Question: 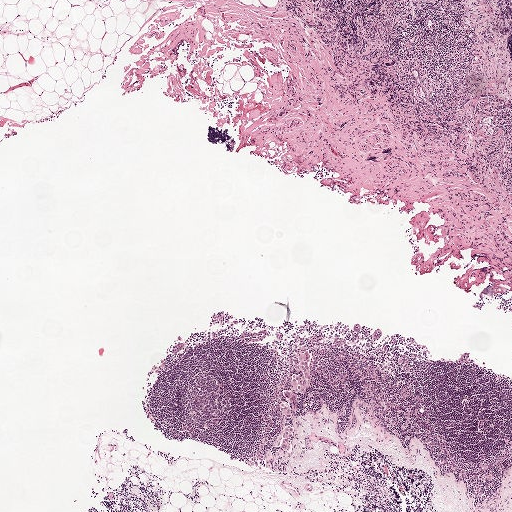
Lymph node section stained with H&E, from a whole-slide image of a breast-cancer sentinel node. Magnification about 2.5×, about 2.0 mm across the frame.
About how much of this crop is taken up by metastatic carcinoma?

Choices:
 (A) about 5% or less
 (B) about 10% to 20%
 (C) about 50% or more
 (D) none: no tumour is outlined
 (E) about 25% to 45%

Answer: (A) about 5% or less
Under 5% of the field is tumour.
Metastatic tumour outline, simplified to 23 points and listed clockwise in crop pixels (x, y): (308, 350), (310, 355), (308, 363), (310, 385), (306, 393), (298, 396), (299, 404), (297, 408), (285, 420), (285, 424), (292, 428), (292, 440), (287, 451), (283, 451), (279, 448), (282, 435), (279, 407), (284, 400), (284, 393), (290, 390), (293, 371), (296, 369), (296, 355).
Question: 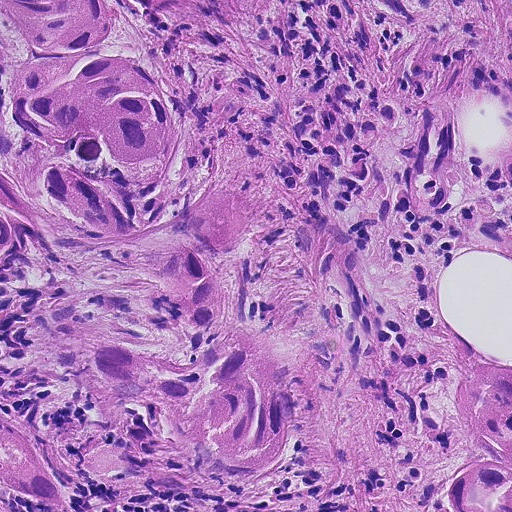
This is a crop of a whole-slide image: an H&E-stained breast-cancer sentinel lymph node section at roughly 20× magnification (the crop spans about 0.23 mm).
About how much of this crop is taken up by metastatic carcinoma?

Choices:
 (A) none: no tumour is outlined
 (B) about 5% or less
 (C) about 50% or more
 (D) about 25% to 45%
 (E) about 10% to 20%

Answer: (C) about 50% or more
About 55% of the field is tumour.
Two metastatic tumour regions, each outlined as a closed clockwise path in crop pixels (x, y), largest first: region 1: (0, 0), (232, 0), (256, 60), (180, 39), (263, 149), (278, 189), (238, 268), (307, 426), (288, 466), (249, 482), (0, 511); region 2: (511, 353), (511, 511), (435, 511), (431, 476), (470, 455), (458, 432), (446, 390), (472, 354).
Question: 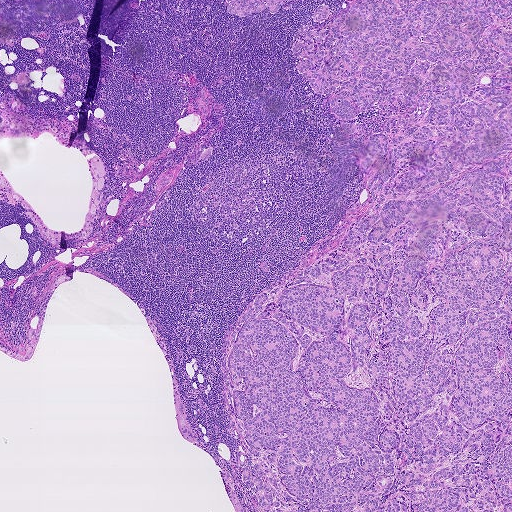
A 1.9-mm field of an H&E-stained sentinel lymph node from a breast-cancer patient (whole-slide image), shown at about 2.5×.
About how much of this crop is taken up by metastatic carcinoma?

Choices:
 (A) none: no tumour is outlined
 (B) about 50% or more
 (C) about 5% or less
 (D) about 10% to 20%
 (E) about 25% to 45%

Answer: (E) about 25% to 45%
About 45% of the field is tumour.
Two metastatic tumour regions, each outlined as a closed clockwise path in crop pixels (x, y), largest first: region 1: (346, 0), (511, 0), (511, 511), (262, 511), (235, 461), (226, 332), (259, 292), (334, 249), (372, 213), (354, 149), (393, 113), (363, 111), (350, 120), (364, 134), (341, 134), (332, 92), (312, 91), (292, 52), (316, 5), (327, 3), (327, 18); region 2: (225, 0), (297, 0), (283, 2), (274, 14), (270, 14), (268, 7), (239, 16), (230, 13), (226, 10).
Question: 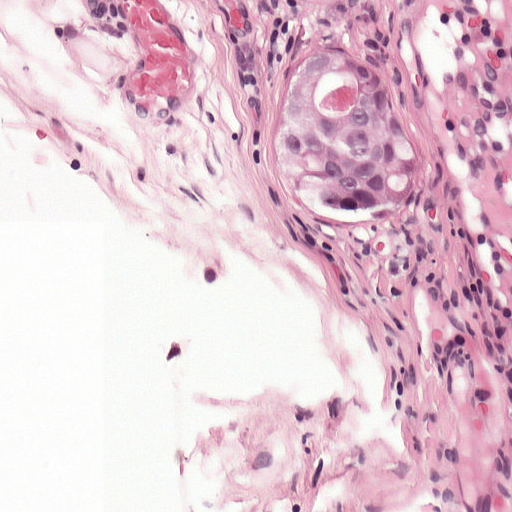
This is a crop of a whole-slide image: an H&E-stained breast-cancer sentinel lymph node section at roughly 20× magnification (the crop spans about 0.25 mm).
About how much of this crop is taken up by metastatic carcinoma?

Choices:
 (A) about 25% to 45%
 (B) about 10% to 20%
 (C) about 5% or less
 (D) about 50% or more
 (E) none: no tumour is outlined

Answer: (B) about 10% to 20%
About 10% of the field is tumour.
Metastatic tumour outline, simplified to 8 points and listed clockwise in crop pixels (x, y): (322, 42), (347, 46), (416, 80), (435, 154), (394, 218), (319, 233), (266, 178), (274, 101).